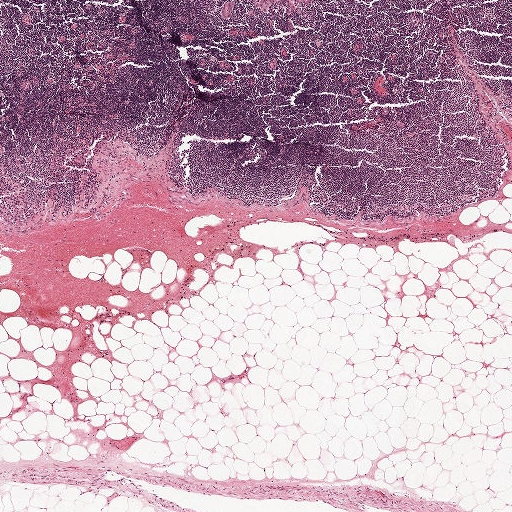
This is a crop of a whole-slide image: an H&E-stained breast-cancer sentinel lymph node section at roughly 2.5× magnification (the crop spans about 2.0 mm).
Question: Is any metastatic breast cancer visible in this crop?
Answer: Yes.
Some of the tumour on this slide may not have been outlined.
Outlines of two tumour regions, largest first (closed clockwise paths, crop pixels): region 1: (249, 0), (312, 0), (312, 4), (309, 6), (301, 5), (302, 13), (292, 13), (285, 3), (280, 1), (263, 12), (257, 10), (251, 15), (248, 14), (249, 11), (254, 4); region 2: (229, 1), (233, 3), (232, 13), (228, 18), (223, 18), (220, 13), (224, 3).
Under 5% of the image area is annotated as tumour.

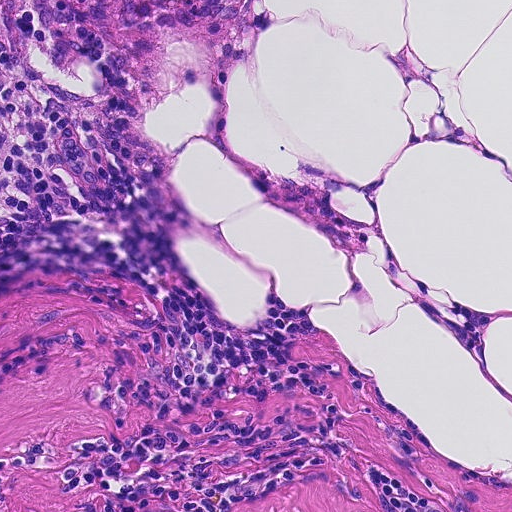
H&E-stained section of a sentinel lymph node (breast cancer), from a whole-slide image, viewed at about 20×: the field is about 0.23 mm across.
Question: Is any metastatic breast cancer visible in this crop?
Answer: No: no metastatic tumour is outlined anywhere in this field.

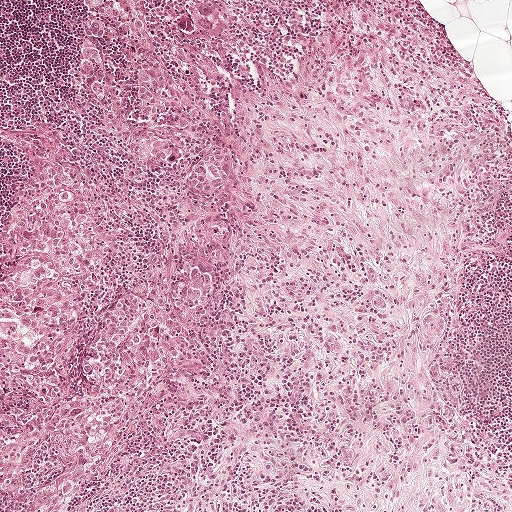
H&E-stained section of a sentinel lymph node (breast cancer), from a whole-slide image, viewed at about 5×: the field is about 1 mm across.
Question: Is any metastatic breast cancer visible in this crop?
Answer: Yes.
Tumour region outline (a closed clockwise path, crop pixels): (77, 0), (242, 0), (262, 62), (250, 267), (190, 356), (139, 384), (82, 511), (0, 511), (0, 207), (26, 176), (32, 126), (111, 166), (81, 70).
Tumour covers about 35% of the frame.

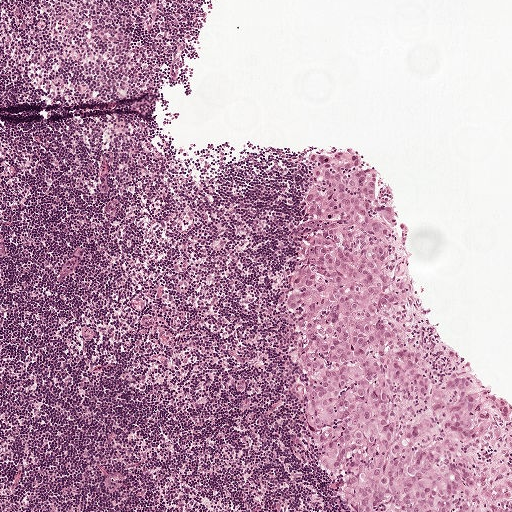
Lymph node section stained with H&E, from a whole-slide image of a breast-cancer sentinel node. Magnification about 5×, about 1 mm across the frame.
Question: Is any metastatic breast cancer visible in this crop?
Answer: Yes.
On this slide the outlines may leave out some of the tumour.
Metastatic tumour outline, simplified to 13 points and listed clockwise in crop pixels (x, y): (338, 141), (374, 161), (432, 327), (475, 380), (510, 404), (511, 511), (343, 510), (286, 370), (296, 264), (290, 243), (316, 219), (302, 197), (311, 150).
The annotated tumour makes up about 20% of the crop.